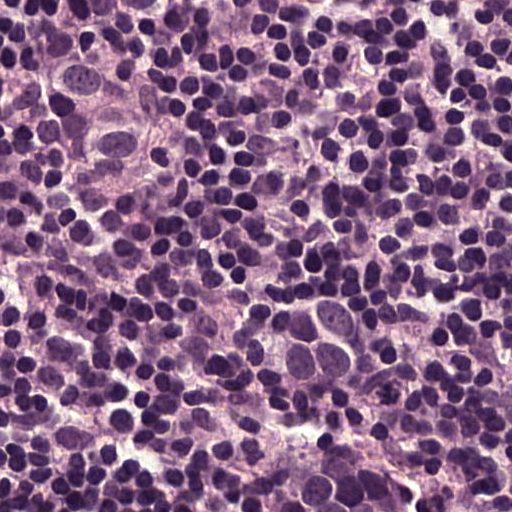
H&E-stained section of a sentinel lymph node (breast cancer), from a whole-slide image, viewed at about 40×: the field is about 0.12 mm across.
Metastatic tumour outline, simplified to 9 points and listed clockwise in crop pixels (x, y): (313, 421), (352, 441), (416, 456), (430, 470), (454, 511), (236, 511), (257, 439), (268, 428), (290, 434).
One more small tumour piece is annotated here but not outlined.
The annotated tumour makes up about 10% of the crop.